Image:
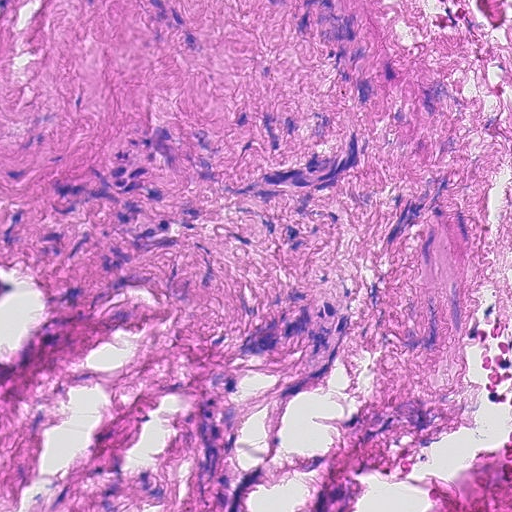
This is a crop of a whole-slide image: an H&E-stained breast-cancer sentinel lymph node section at roughly 20× magnification (the crop spans about 0.23 mm).
Question:
Is there metastatic carcinoma in this field?
Answer:
No: no metastatic tumour is outlined anywhere in this field.